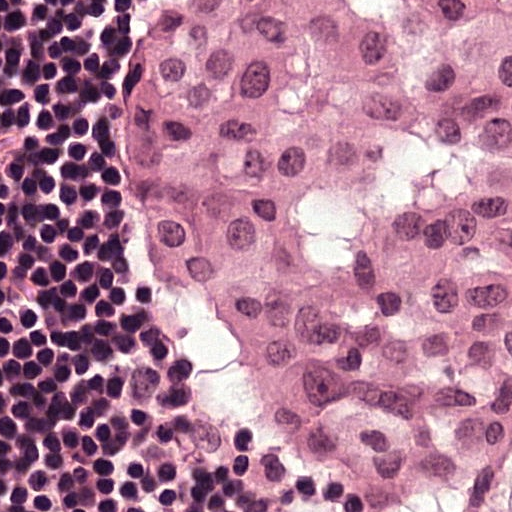
H&E-stained section of a sentinel lymph node (breast cancer), from a whole-slide image, viewed at about 40×: the field is about 0.12 mm across.
Tumour region outline (a closed clockwise path, crop pixels): (511, 0), (507, 491), (436, 511), (315, 504), (183, 354), (115, 188), (112, 88), (152, 1).
About 65% of the image area is annotated as tumour.